Lymph node section stained with H&E, from a whole-slide image of a breast-cancer sentinel node. Magnification about 10×, about 0.46 mm across the frame.
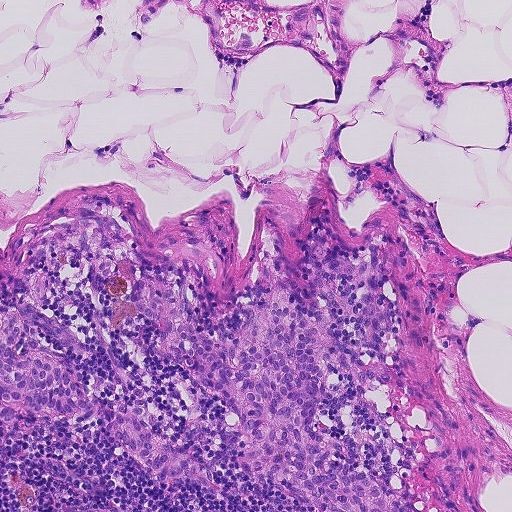
Outlines of three tumour regions, largest first (closed clockwise paths, crop pixels): region 1: (275, 297), (316, 301), (337, 348), (358, 368), (378, 369), (379, 376), (371, 386), (346, 372), (324, 374), (317, 427), (336, 438), (356, 438), (361, 450), (356, 469), (410, 509), (314, 511), (241, 473), (229, 410), (181, 368), (164, 363), (160, 346), (183, 329), (217, 339), (242, 334); region 2: (16, 312), (21, 331), (14, 352), (20, 360), (40, 356), (54, 362), (80, 382), (90, 406), (88, 411), (70, 415), (46, 408), (38, 414), (22, 410), (0, 449), (0, 329), (7, 317); region 3: (138, 388), (146, 397), (147, 412), (157, 419), (152, 430), (154, 442), (167, 442), (179, 446), (187, 456), (208, 469), (216, 486), (212, 489), (188, 482), (169, 484), (158, 479), (104, 430), (106, 424), (132, 409), (136, 397), (132, 392).
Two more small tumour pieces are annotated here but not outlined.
The annotated tumour makes up about 15% of the crop.